Question: 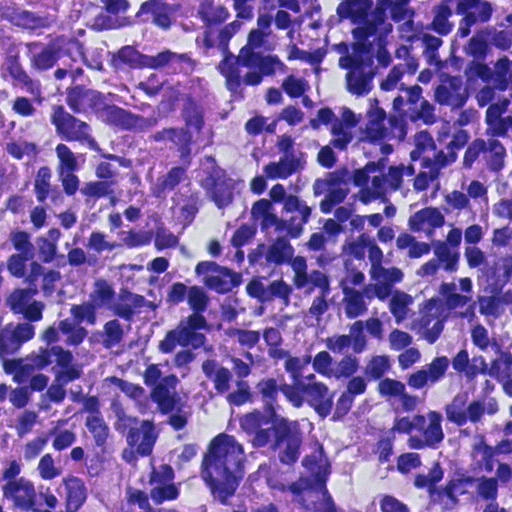
Lymph node section stained with H&E, from a whole-slide image of a breast-cancer sentinel node. Magnification about 40×, about 0.12 mm across the frame.
What fraction of the image area is metastatic tumour?

Choices:
 (A) about 50% or more
 (B) about 25% to 45%
 (C) about 5% or less
 (D) about 10% to 20%
 (E) none: no tumour is outlined

Answer: (D) about 10% to 20%
About 20% of the field is tumour.
Two metastatic tumour regions, each outlined as a closed clockwise path in crop pixels (x, y), largest first: region 1: (0, 0), (131, 2), (161, 36), (202, 56), (229, 124), (256, 164), (243, 210), (217, 248), (176, 276), (132, 251), (116, 209), (116, 160), (78, 157), (53, 119), (47, 172), (25, 212), (0, 218); region 2: (511, 273), (511, 333), (498, 333), (501, 282).